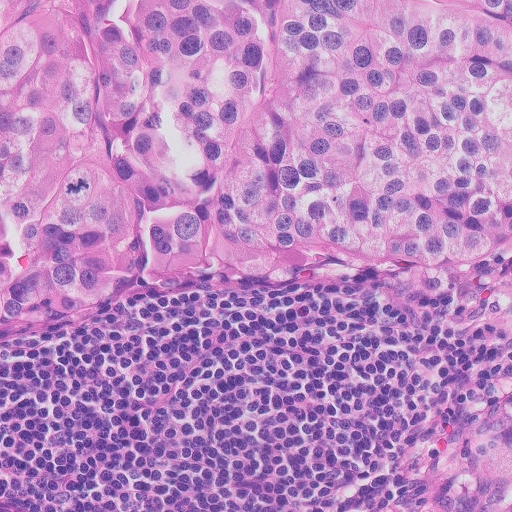
H&E-stained section of a sentinel lymph node (breast cancer), from a whole-slide image, viewed at about 20×: the field is about 0.26 mm across.
One metastatic tumour region; its boundary, reduced to 11 corners and listed clockwise: (0, 0), (511, 0), (511, 511), (310, 511), (343, 452), (435, 374), (435, 338), (316, 311), (202, 303), (79, 314), (0, 335).
Tumour covers about 70% of the frame.